A 0.46-mm field of an H&E-stained sentinel lymph node from a breast-cancer patient (whole-slide image), shown at about 10×.
Image:
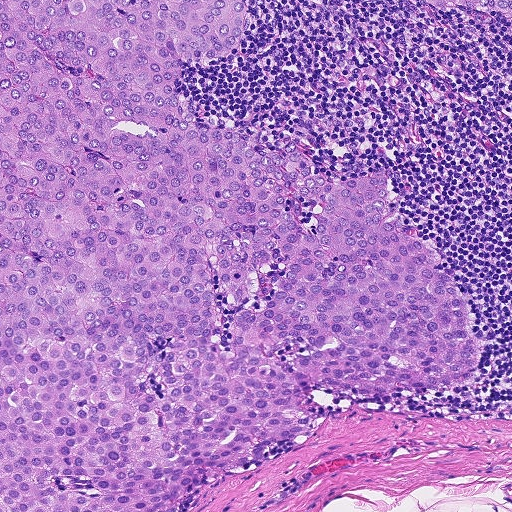
Question:
Show where the tumour is in this image.
Answer:
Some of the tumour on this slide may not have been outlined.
Outlines of two tumour regions, largest first (closed clockwise paths, crop pixels): region 1: (0, 0), (244, 0), (250, 21), (234, 56), (179, 68), (174, 93), (207, 130), (300, 150), (324, 180), (388, 176), (399, 227), (432, 250), (434, 268), (455, 272), (470, 308), (474, 381), (371, 398), (321, 385), (306, 434), (269, 445), (187, 504), (0, 511); region 2: (420, 0), (511, 0), (511, 19), (461, 11), (446, 12), (430, 9).
The annotated tumour makes up about 65% of the crop.